Image:
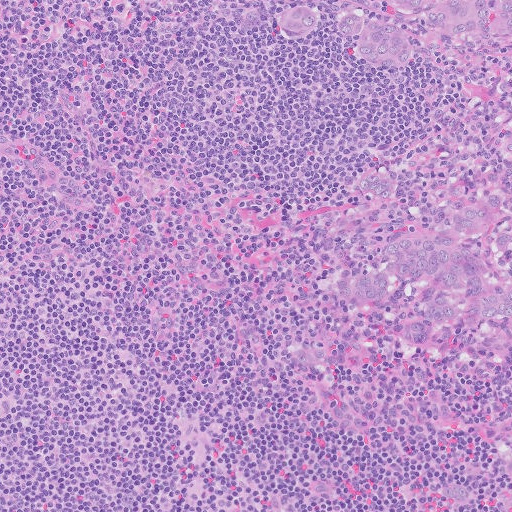
Lymph node section stained with H&E, from a whole-slide image of a breast-cancer sentinel node. Magnification about 10×, about 0.51 mm across the frame.
Question:
Outline the metastatic carcinoma in this image, as closed paths of (x, y) pixel coordinates.
Answer:
Two metastatic tumour regions, each outlined as a closed clockwise path in crop pixels (x, y), largest first: region 1: (511, 124), (511, 384), (356, 316), (340, 302), (336, 280), (376, 258), (394, 218), (355, 192), (358, 182), (372, 171), (391, 179), (418, 236), (433, 229), (460, 184), (505, 151); region 2: (270, 0), (511, 0), (511, 52), (443, 66), (410, 64), (396, 77), (294, 54), (271, 27).
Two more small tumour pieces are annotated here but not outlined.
About 15% of the image area is annotated as tumour.